Lymph node section stained with H&E, from a whole-slide image of a breast-cancer sentinel node. Magnification about 5×, about 1 mm across the frame.
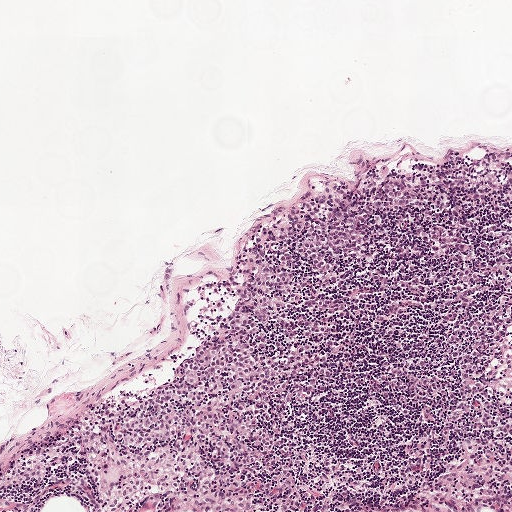
The outlined metastatic tumour's edge, as a closed clockwise path of 22 points: (387, 171), (427, 174), (432, 203), (372, 227), (362, 263), (344, 276), (348, 316), (337, 330), (333, 372), (284, 424), (284, 460), (272, 481), (244, 480), (192, 447), (105, 443), (93, 433), (93, 418), (134, 404), (188, 356), (223, 310), (242, 251), (285, 195).
Tumour covers about 15% of the frame.